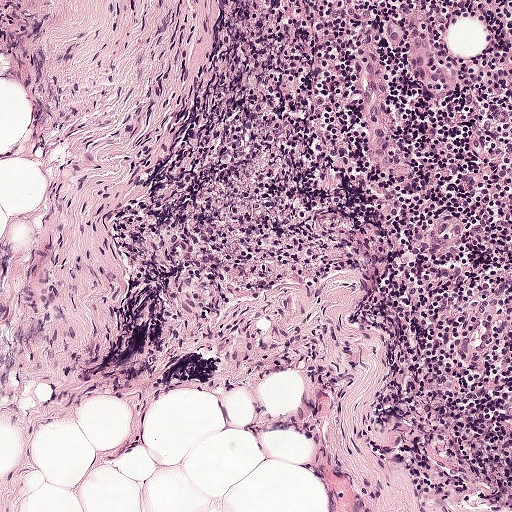
Lymph node section stained with H&E, from a whole-slide image of a breast-cancer sentinel node. Magnification about 10×, about 0.5 mm across the frame.
Question: Is any metastatic breast cancer visible in this crop?
Answer: No: no metastatic tumour is outlined anywhere in this field.